Image:
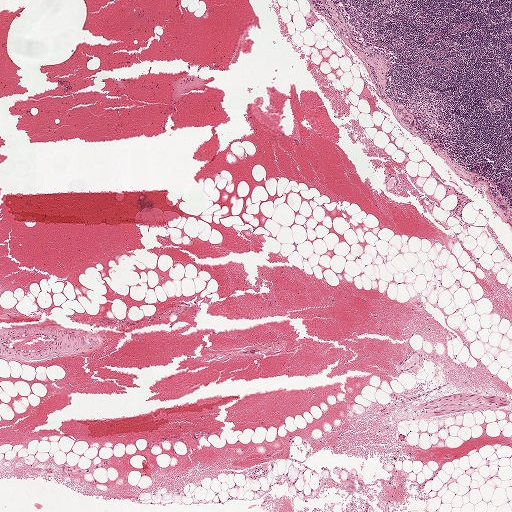
Lymph node section stained with H&E, from a whole-slide image of a breast-cancer sentinel node. Magnification about 2.5×, about 2.0 mm across the frame.
Question:
Is there metastatic carcinoma in this field?
Answer:
Yes.
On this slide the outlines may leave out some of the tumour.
Metastatic tumour outline, simplified to 8 points and listed clockwise in crop pixels (x, y): (398, 104), (404, 104), (413, 115), (414, 124), (413, 128), (408, 128), (399, 122), (395, 111).
The annotated tumour makes up under 5% of the crop.